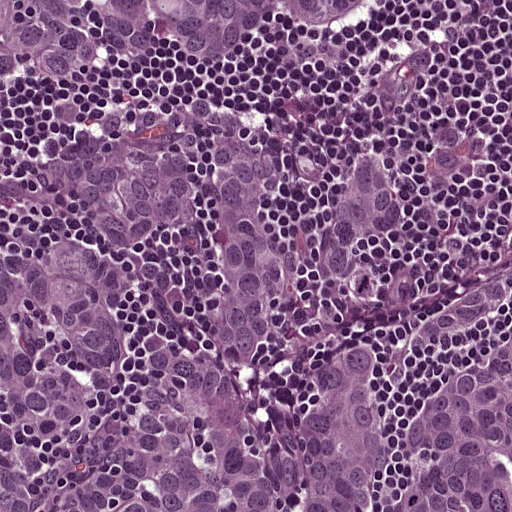
Lymph node section stained with H&E, from a whole-slide image of a breast-cancer sentinel node. Magnification about 20×, about 0.25 mm across the frame.
The outlined metastatic tumour's edge, as a closed clockwise path of 16 points: (0, 0), (380, 0), (354, 23), (218, 61), (76, 68), (92, 112), (282, 109), (314, 144), (358, 154), (404, 146), (430, 184), (434, 138), (476, 118), (510, 204), (511, 511), (0, 511).
About 85% of this field is tumour.